A 0.5-mm field of an H&E-stained sentinel lymph node from a breast-cancer patient (whole-slide image), shown at about 10×.
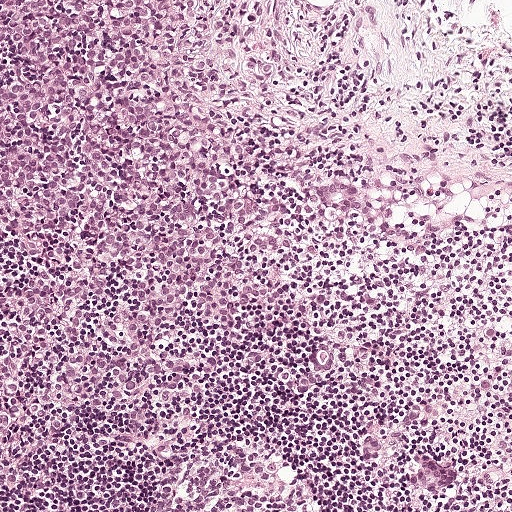
One metastatic tumour region; its boundary, reduced to 12 corners and listed clockwise: (0, 0), (163, 0), (153, 43), (172, 78), (326, 156), (370, 202), (360, 223), (330, 218), (198, 281), (155, 273), (112, 231), (1, 224).
About 25% of the image area is annotated as tumour.